Question: 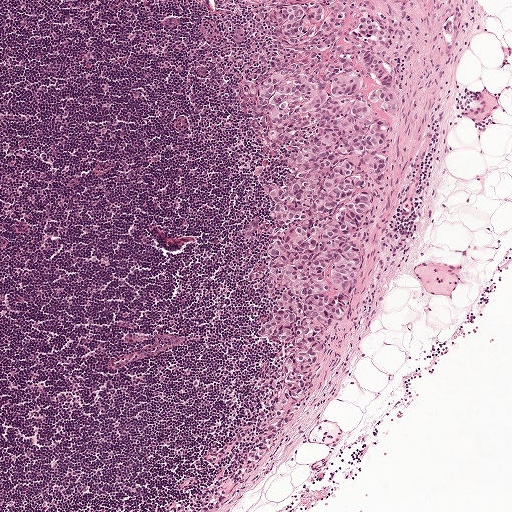
H&E-stained section of a sentinel lymph node (breast cancer), from a whole-slide image, viewed at about 5×: the field is about 1 mm across.
What fraction of the image area is metastatic tumour?

Choices:
 (A) about 50% or more
 (B) about 25% to 45%
 (C) about 5% or less
 (D) none: no tumour is outlined
 (E) about 10% to 20%

Answer: (E) about 10% to 20%
About 15% of the field is tumour.
Metastatic tumour outline, simplified to 22 points and listed clockwise in crop pixels (x, y): (237, 0), (356, 0), (348, 14), (383, 19), (382, 47), (396, 54), (391, 148), (312, 385), (246, 472), (289, 354), (266, 333), (270, 294), (250, 274), (267, 256), (269, 193), (320, 127), (313, 117), (271, 140), (244, 100), (238, 85), (292, 49), (275, 14).